Lymph node section stained with H&E, from a whole-slide image of a breast-cancer sentinel node. Magnification about 10×, about 0.46 mm across the frame.
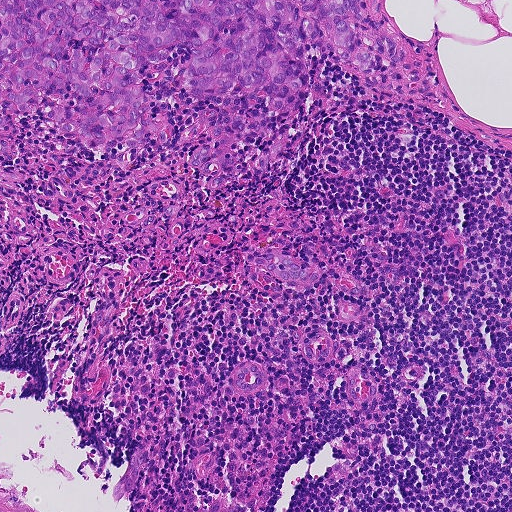
Four metastatic tumour regions, each outlined as a closed clockwise path in crop pixels (x, y), largest first: region 1: (0, 0), (380, 0), (383, 32), (432, 68), (441, 101), (368, 90), (330, 41), (304, 56), (312, 92), (286, 114), (268, 96), (192, 96), (182, 46), (146, 66), (140, 87), (167, 133), (159, 146), (145, 132), (142, 150), (94, 150), (42, 108), (5, 100); region 2: (251, 251), (274, 252), (296, 261), (300, 268), (306, 271), (312, 266), (319, 267), (320, 275), (317, 282), (303, 287), (280, 281), (267, 271), (250, 268), (244, 262), (244, 254); region 3: (210, 108), (217, 113), (212, 118), (210, 126), (218, 124), (224, 127), (224, 134), (211, 144), (212, 152), (200, 170), (192, 170), (189, 163), (190, 155), (207, 137), (206, 129), (198, 116), (202, 109); region 4: (0, 114), (3, 117), (7, 124), (1, 130), (0, 130).
About 15% of the image area is annotated as tumour.